Image:
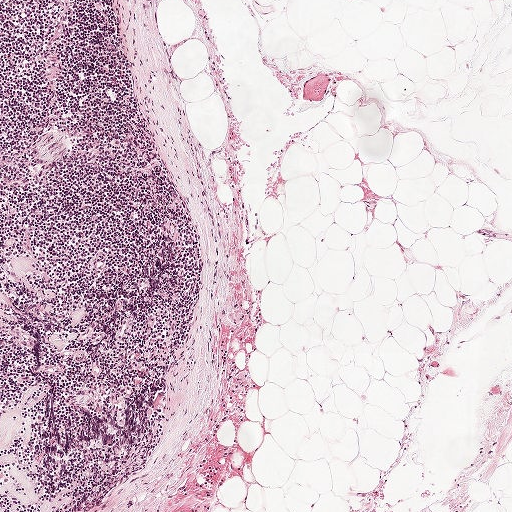
A 1-mm field of an H&E-stained sentinel lymph node from a breast-cancer patient (whole-slide image), shown at about 5×.
Question:
Is there metastatic carcinoma in this field?
Answer:
No. No metastatic tumour is outlined in this field.